H&E-stained section of a sentinel lymph node (breast cancer), from a whole-slide image, viewed at about 2.5×: the field is about 1.9 mm across.
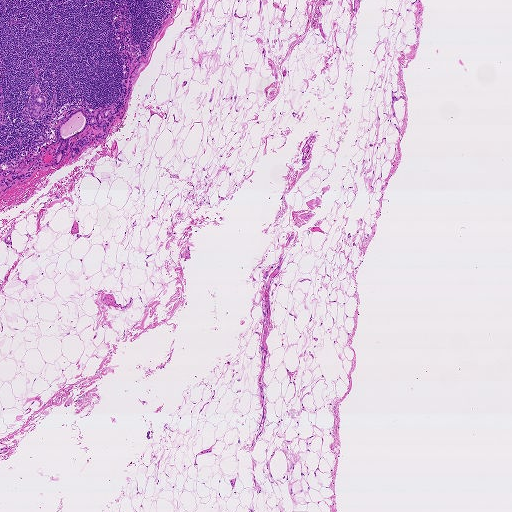
Outlines of three tumour regions, largest first (closed clockwise paths, crop pixels): region 1: (79, 108), (83, 108), (87, 116), (96, 116), (103, 109), (111, 108), (110, 114), (104, 119), (107, 122), (106, 130), (100, 131), (96, 124), (87, 126), (82, 132), (69, 140), (68, 146), (64, 151), (62, 159), (57, 164), (54, 161), (60, 143), (56, 138), (56, 127), (70, 113); region 2: (32, 86), (38, 87), (40, 94), (45, 97), (43, 113), (38, 117), (32, 117), (27, 110), (27, 102), (31, 94), (28, 88); region 3: (84, 135), (86, 135), (90, 138), (90, 143), (83, 147), (78, 147), (79, 151), (78, 153), (72, 158), (68, 152), (69, 149), (75, 146), (74, 145), (76, 141).
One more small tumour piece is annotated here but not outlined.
Tumour covers under 5% of the frame.